Question: 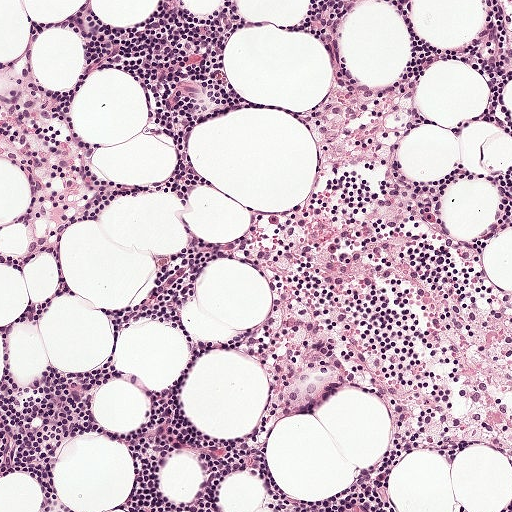
At roughly what magnification is this field shown?

Choices:
 (A) about 10×
 (B) about 2.5×
 (C) about 20×
 (D) about 5×
 (E) about 40×

Answer: (A) about 10×
A 0.5-mm field of an H&E-stained sentinel lymph node from a breast-cancer patient (whole-slide image), shown at about 10×.
Question: 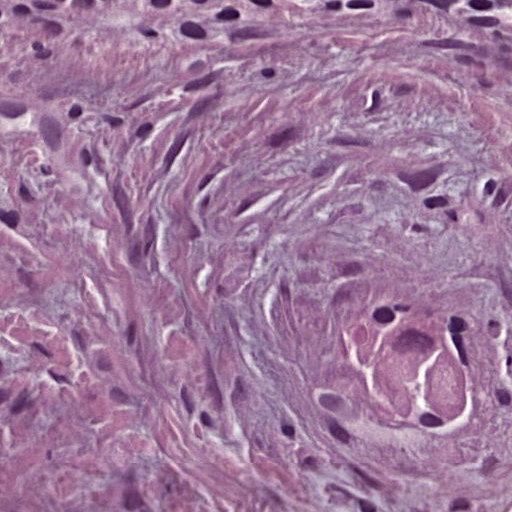
At roughly what magnification is this field shown?

Choices:
 (A) about 2.5×
 (B) about 40×
 (C) about 10×
 (D) about 5×
 (E) about 20×

Answer: (B) about 40×
Lymph node section stained with H&E, from a whole-slide image of a breast-cancer sentinel node. Magnification about 40×, about 0.12 mm across the frame.
One metastatic tumour region; its boundary, reduced to 6 corners and listed clockwise: (373, 293), (437, 309), (489, 367), (450, 437), (369, 427), (314, 340).
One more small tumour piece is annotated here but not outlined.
About 5% of the image area is annotated as tumour.
Question: 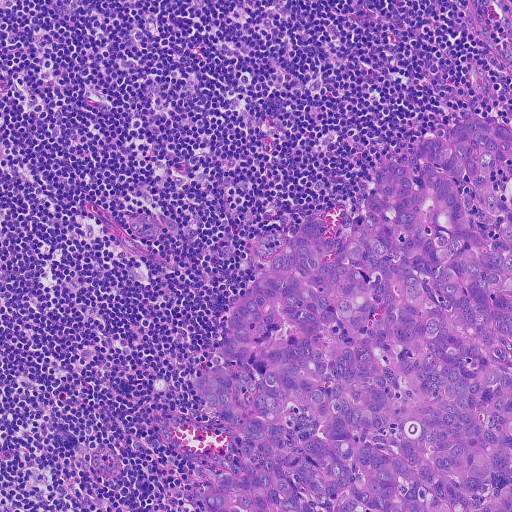
At roughly what magnification is this field shown?

Choices:
 (A) about 10×
 (B) about 5×
 (C) about 2.5×
 (D) about 20×
 (E) about 40×

Answer: (A) about 10×
A 0.46-mm field of an H&E-stained sentinel lymph node from a breast-cancer patient (whole-slide image), shown at about 10×.
Metastatic tumour outline, simplified to 17 points and listed clockwise in crop pixels (x, y): (474, 112), (511, 128), (511, 511), (210, 510), (200, 492), (210, 472), (222, 473), (232, 433), (205, 413), (193, 380), (223, 359), (215, 350), (310, 216), (324, 218), (323, 237), (351, 234), (388, 160).
About 35% of this field is tumour.
Question: 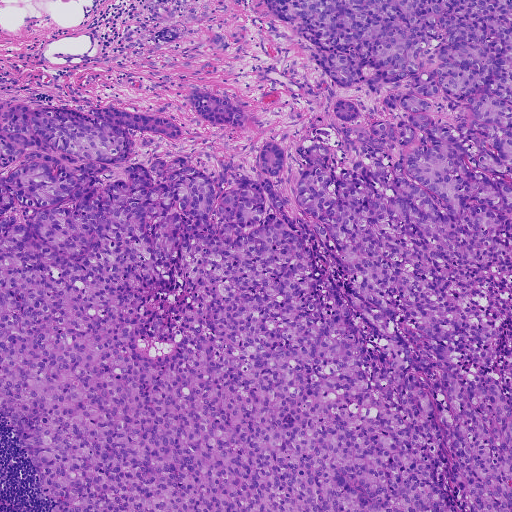
At roughly what magnification is this field shown?

Choices:
 (A) about 2.5×
 (B) about 40×
 (C) about 20×
 (D) about 5×
 (E) about 10×

Answer: (D) about 5×
This is a crop of a whole-slide image: an H&E-stained breast-cancer sentinel lymph node section at roughly 5× magnification (the crop spans about 0.93 mm).
Three metastatic tumour regions, each outlined as a closed clockwise path in crop pixels (x, y), largest first: region 1: (263, 0), (511, 0), (511, 511), (52, 511), (0, 411), (0, 102), (179, 125), (127, 130), (111, 180), (176, 156), (258, 181), (278, 144), (270, 181), (316, 221), (294, 190), (303, 135), (346, 122), (331, 110), (349, 97), (350, 126), (398, 110), (389, 86), (334, 82); region 2: (192, 89), (210, 92), (244, 109), (248, 117), (245, 125), (236, 127), (218, 125), (201, 118), (189, 105), (187, 96); region 3: (165, 28), (176, 32), (179, 34), (178, 38), (171, 41), (167, 41), (160, 41), (156, 39), (154, 35), (157, 32).
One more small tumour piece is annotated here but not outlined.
About 80% of this field is tumour.